H&E-stained section of a sentinel lymph node (breast cancer), from a whole-slide image, viewed at about 40×: the field is about 0.12 mm across.
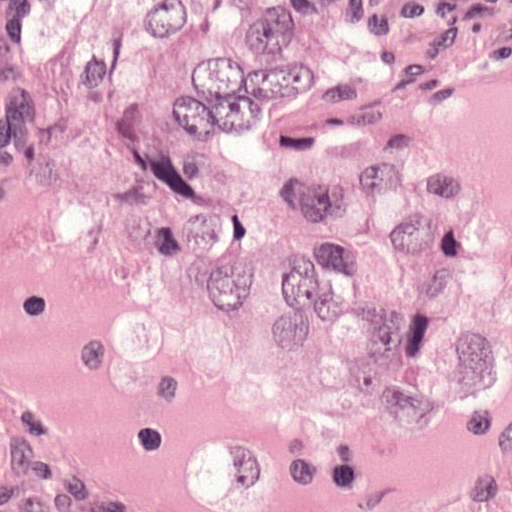
The outlined metastatic tumour's edge, as a closed clockwise path of 14 points: (57, 0), (352, 0), (312, 56), (393, 108), (464, 175), (511, 292), (511, 381), (333, 511), (182, 511), (112, 427), (74, 327), (117, 189), (122, 94), (60, 20).
Tumour covers about 65% of the frame.